Lymph node section stained with H&E, from a whole-slide image of a breast-cancer sentinel node. Magnification about 40×, about 0.12 mm across the frame.
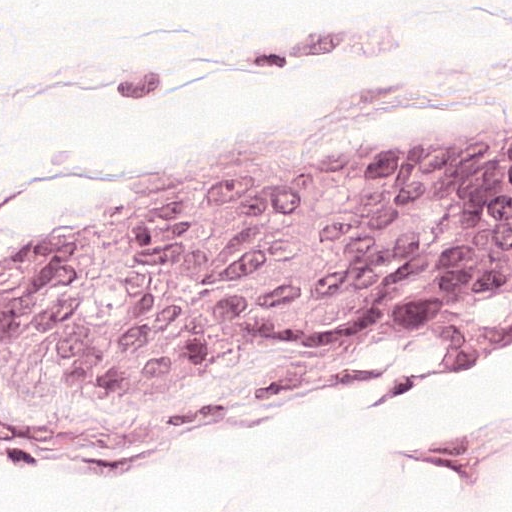
This field holds annotated metastatic tumour.
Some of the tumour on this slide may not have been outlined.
The outlined metastatic tumour's edge, as a closed clockwise path of 8 points: (511, 104), (507, 317), (359, 380), (170, 413), (107, 410), (0, 358), (3, 243), (311, 106).
About 45% of the image area is annotated as tumour.